Question: 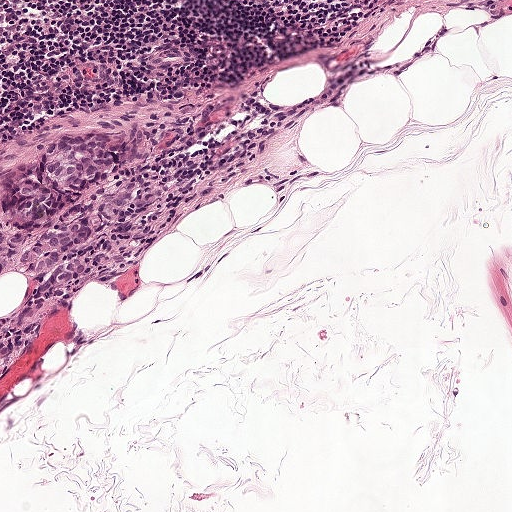
Lymph node section stained with H&E, from a whole-slide image of a breast-cancer sentinel node. Magnification about 10×, about 0.5 mm across the frame.
What fraction of the image area is metastatic tumour?

Choices:
 (A) about 50% or more
 (B) none: no tumour is outlined
 (C) about 10% to 20%
 (D) about 25% to 45%
 (E) about 5% or less

Answer: (E) about 5% or less
About 5% of the field is tumour.
Two metastatic tumour regions, each outlined as a closed clockwise path in crop pixels (x, y), largest first: region 1: (81, 132), (122, 140), (135, 180), (125, 206), (84, 240), (82, 272), (70, 284), (49, 285), (20, 260), (0, 274), (0, 242), (10, 226), (3, 201), (6, 176), (37, 161), (49, 143), (63, 136); region 2: (30, 304), (37, 315), (26, 340), (8, 369), (0, 377), (0, 322).